Question: 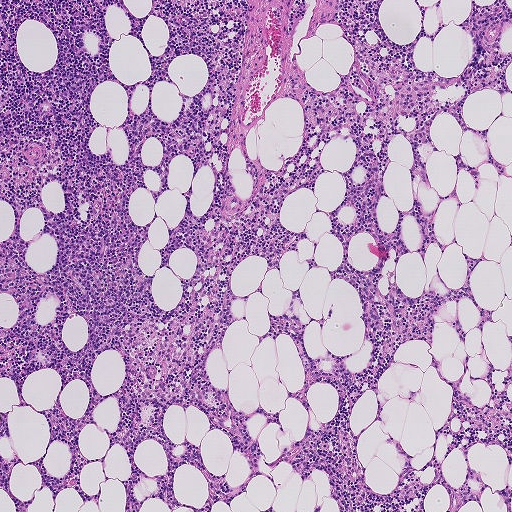
H&E-stained section of a sentinel lymph node (breast cancer), from a whole-slide image, viewed at about 5×: the field is about 0.93 mm across.
Estimate the proportion of this field that is metastatic tumour.

Choices:
 (A) about 10% to 20%
 (B) about 50% or more
 (C) none: no tumour is outlined
 (D) about 25% to 45%
 (E) about 5% or less

Answer: (C) none: no tumour is outlined
No metastatic tumour is outlined in this field.